Image:
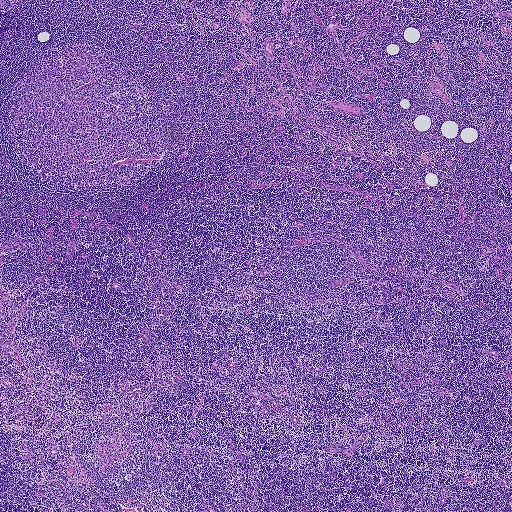
A 1.9-mm field of an H&E-stained sentinel lymph node from a breast-cancer patient (whole-slide image), shown at about 2.5×.
Question:
Is there metastatic carcinoma in this field?
Answer:
No. No metastatic tumour is outlined in this field.